Lymph node section stained with H&E, from a whole-slide image of a breast-cancer sentinel node. Magnification about 10×, about 0.46 mm across the frame.
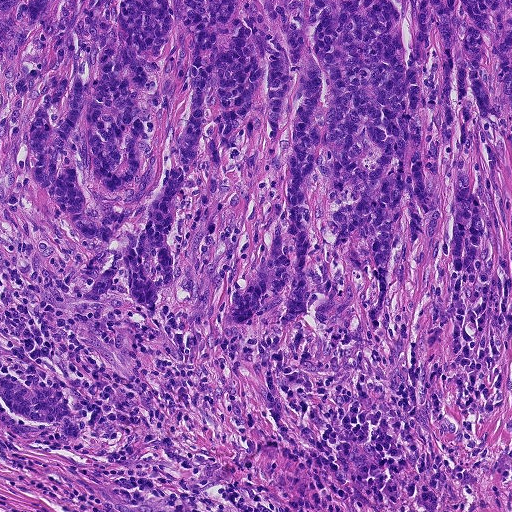
Boundaries of two metastatic tumour regions, simplified and listed clockwise, largest first: region 1: (0, 0), (511, 0), (511, 255), (494, 261), (480, 304), (462, 318), (422, 240), (370, 351), (358, 332), (238, 336), (99, 311), (61, 289), (54, 240), (0, 202); region 2: (4, 370), (46, 381), (64, 395), (74, 414), (91, 429), (75, 443), (54, 435), (12, 414), (0, 398), (0, 374).
The annotated tumour makes up about 60% of the crop.